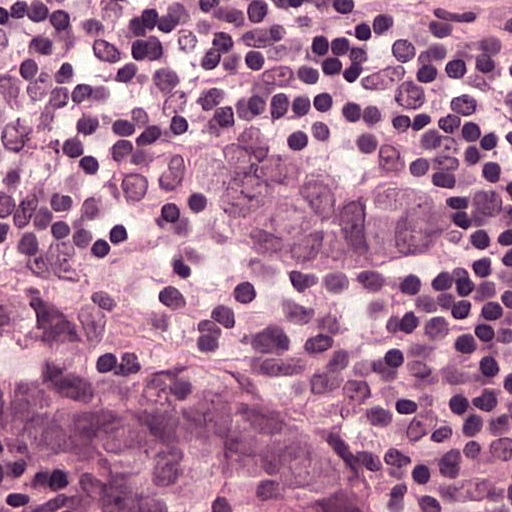
A 0.12-mm field of an H&E-stained sentinel lymph node from a breast-cancer patient (whole-slide image), shown at about 40×.
Boundaries of two metastatic tumour regions, simplified and listed clockwise, largest first: region 1: (0, 239), (128, 278), (173, 305), (332, 460), (427, 511), (28, 511), (5, 496); region 2: (254, 128), (316, 147), (335, 181), (360, 172), (401, 190), (435, 184), (451, 190), (459, 206), (454, 244), (413, 266), (360, 272), (335, 283), (288, 281), (235, 256), (198, 216), (204, 153).
Tumour covers about 35% of the frame.